This is a crop of a whole-slide image: an H&E-stained breast-cancer sentinel lymph node section at roughly 2.5× magnification (the crop spans about 1.9 mm).
Question: 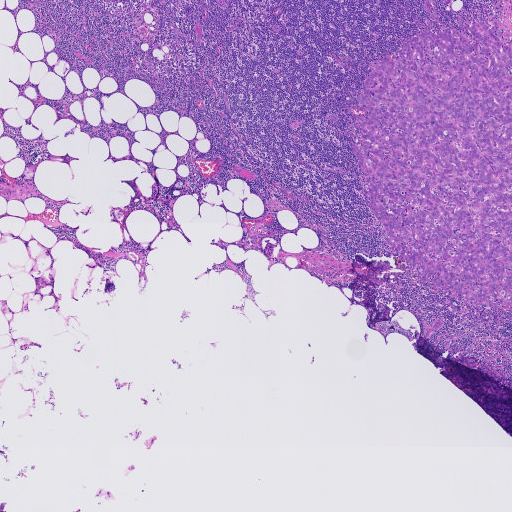
About how much of this crop is taken up by metastatic carcinoma?

Choices:
 (A) about 50% or more
 (B) about 10% to 20%
 (C) none: no tumour is outlined
 (D) about 25% to 45%
 (E) about 5% or less

Answer: (B) about 10% to 20%
About 15% of the field is tumour.
Metastatic tumour outline, simplified to 22 points and listed clockwise in crop pixels (x, y): (482, 22), (511, 48), (511, 306), (476, 306), (421, 282), (421, 266), (385, 244), (352, 148), (364, 139), (358, 125), (366, 110), (356, 97), (385, 56), (396, 61), (402, 45), (426, 30), (437, 34), (447, 27), (455, 39), (465, 35), (478, 44), (470, 28).